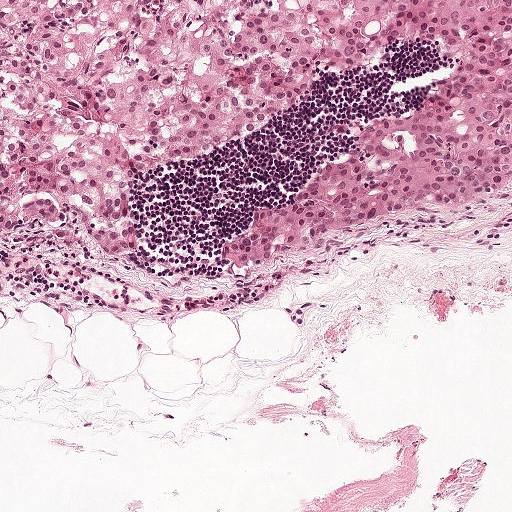
A 0.5-mm field of an H&E-stained sentinel lymph node from a breast-cancer patient (whole-slide image), shown at about 10×.
Metastatic tumour is annotated in this field.
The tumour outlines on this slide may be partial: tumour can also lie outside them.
Outlines of two tumour regions, largest first (closed clockwise paths, crop pixels): region 1: (0, 0), (397, 0), (374, 53), (240, 139), (150, 181), (129, 251), (2, 243); region 2: (398, 0), (511, 0), (511, 182), (456, 208), (368, 214), (273, 256), (228, 254), (234, 222), (249, 201), (384, 110), (442, 109), (469, 86), (461, 69), (446, 66), (403, 32).
About 35% of the image area is annotated as tumour.